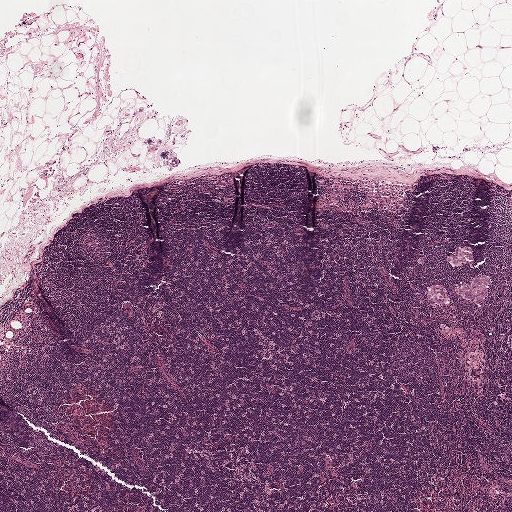
H&E-stained section of a sentinel lymph node (breast cancer), from a whole-slide image, viewed at about 2.5×: the field is about 2.0 mm across.
Five metastatic tumour regions, each outlined as a closed clockwise path in crop pixels (x, y), largest first: region 1: (361, 186), (409, 191), (400, 216), (389, 217), (375, 214), (361, 214), (369, 194), (359, 191); region 2: (477, 275), (486, 276), (490, 280), (486, 297), (482, 303), (466, 300), (455, 292), (454, 285), (456, 284), (459, 287), (459, 282), (468, 285); region 3: (465, 246), (472, 249), (473, 261), (453, 266), (446, 260), (447, 257), (453, 254), (456, 247); region 4: (432, 285), (436, 285), (444, 289), (447, 295), (449, 299), (449, 302), (441, 304), (437, 304), (431, 303), (429, 302), (427, 295), (427, 287); region 5: (334, 199), (339, 200), (342, 210), (351, 214), (350, 217), (328, 215), (322, 212), (322, 206), (329, 200).
The annotated tumour makes up under 5% of the crop.